Question: 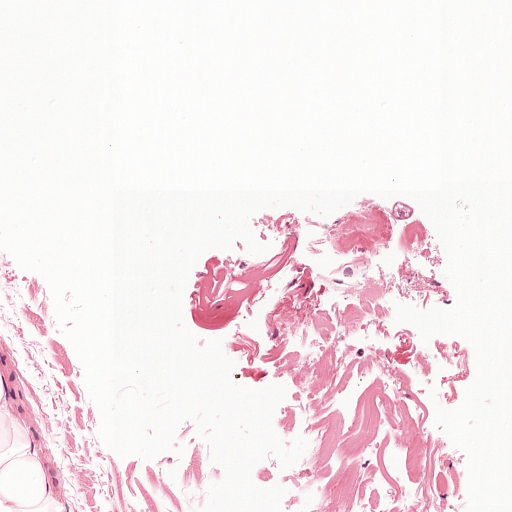
This is a crop of a whole-slide image: an H&E-stained breast-cancer sentinel lymph node section at roughly 10× magnification (the crop spans about 0.5 mm).
About how much of this crop is taken up by metastatic carcinoma?

Choices:
 (A) about 25% to 45%
 (B) about 5% or less
 (C) none: no tumour is outlined
 (D) about 10% to 20%
 (E) about 50% or more

Answer: (B) about 5% or less
The outlined metastatic tumour's edge, as a closed clockwise path of 9 points: (348, 263), (366, 264), (367, 267), (363, 278), (355, 279), (338, 275), (326, 276), (330, 270), (342, 264).
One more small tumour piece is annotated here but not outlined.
Under 5% of the field is tumour.